H&E-stained section of a sentinel lymph node (breast cancer), from a whole-slide image, viewed at about 10×: the field is about 0.5 mm across.
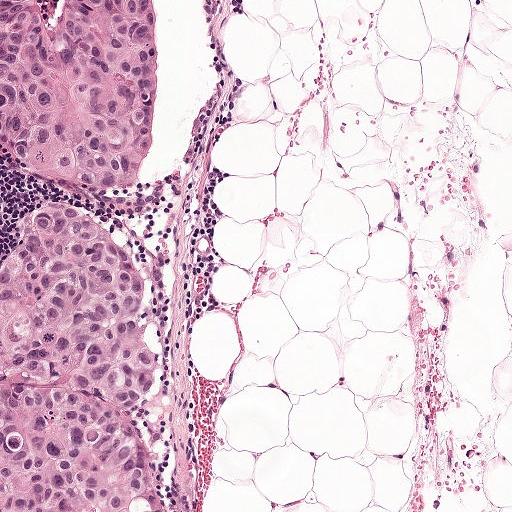
Question: Where is the metastatic tumour in this field? Give each region's outline as (x, y) pixel points.
Answer: One metastatic tumour region; its boundary, reduced to 8 corners and listed clockwise: (0, 0), (162, 0), (152, 147), (124, 235), (164, 328), (152, 420), (175, 511), (0, 511).
About 30% of the image area is annotated as tumour.